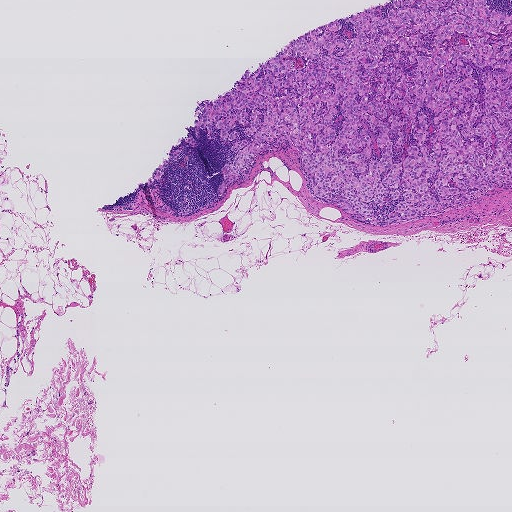
Lymph node section stained with H&E, from a whole-slide image of a breast-cancer sentinel node. Magnification about 2.5×, about 1.9 mm across the frame.
Metastatic tumour is annotated in this field.
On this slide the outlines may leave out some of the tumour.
Outlines of two tumour regions, largest first (closed clockwise paths, crop pixels): region 1: (393, 0), (485, 0), (511, 14), (511, 183), (410, 220), (394, 209), (403, 193), (364, 203), (375, 224), (309, 183), (287, 140), (218, 195), (251, 125), (223, 141), (214, 120), (191, 147), (196, 111), (310, 30), (338, 21), (349, 44), (344, 17), (371, 6), (384, 18); region 2: (178, 149), (180, 152), (177, 158), (174, 160), (170, 161), (168, 164), (168, 166), (164, 168), (163, 172), (161, 176), (161, 179), (157, 180), (154, 179), (158, 172), (160, 169), (155, 169), (158, 165), (162, 164), (163, 163), (162, 160), (165, 159), (167, 160), (168, 157), (168, 153), (170, 150).
The annotated tumour makes up about 20% of the crop.